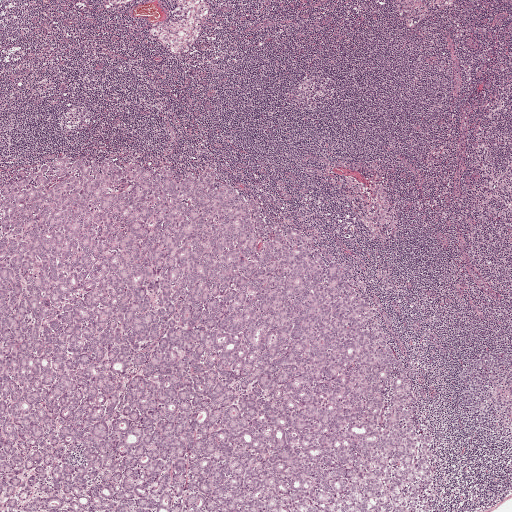
A 2.0-mm field of an H&E-stained sentinel lymph node from a breast-cancer patient (whole-slide image), shown at about 2.5×.
One metastatic tumour region; its boundary, reduced to 9 corners and listed clockwise: (72, 156), (207, 166), (267, 217), (330, 246), (413, 378), (437, 470), (432, 511), (0, 511), (0, 184).
The annotated tumour makes up about 50% of the crop.